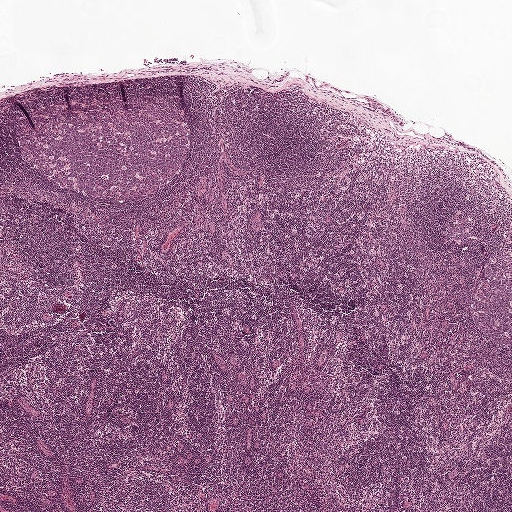
Lymph node section stained with H&E, from a whole-slide image of a breast-cancer sentinel node. Magnification about 2.5×, about 2.0 mm across the frame.
Question: Is there metastatic carcinoma in this field?
Answer: No. No metastatic tumour is outlined in this field.